This is a crop of a whole-slide image: an H&E-stained breast-cancer sentinel lymph node section at roughly 5× magnification (the crop spans about 0.93 mm).
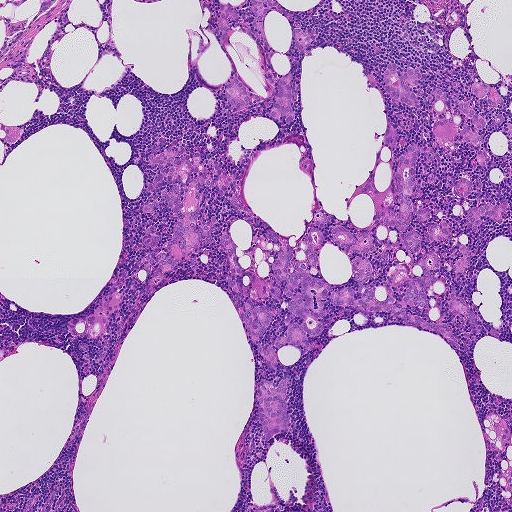
Boundaries of eight metastatic tumour regions, simplified and listed clockwise, largest first: region 1: (246, 0), (274, 0), (294, 19), (292, 23), (294, 27), (303, 31), (312, 28), (315, 30), (316, 35), (315, 39), (308, 46), (311, 55), (299, 55), (293, 47), (291, 27), (286, 19), (275, 10), (270, 9), (264, 17), (265, 32), (270, 50), (262, 46), (254, 33), (254, 20), (250, 2), (237, 9), (240, 17), (232, 22), (231, 32), (223, 49), (216, 28), (220, 5), (234, 6), (243, 4); region 2: (438, 86), (446, 94), (461, 98), (468, 106), (482, 114), (488, 123), (487, 128), (481, 130), (470, 123), (481, 134), (483, 140), (480, 150), (488, 156), (488, 162), (485, 165), (480, 165), (476, 162), (474, 147), (465, 142), (462, 138), (461, 128), (464, 118), (446, 100), (436, 99), (435, 89); region 3: (396, 63), (401, 73), (404, 69), (408, 66), (418, 69), (421, 79), (419, 84), (409, 85), (420, 104), (418, 108), (402, 104), (389, 95), (382, 80), (386, 65); region 4: (505, 201), (507, 205), (501, 224), (484, 216), (480, 218), (480, 229), (476, 232), (471, 232), (467, 229), (465, 218), (469, 209); region 5: (234, 75), (248, 88), (250, 98), (243, 110), (238, 110), (228, 105), (224, 97), (224, 88); region 6: (474, 82), (480, 82), (495, 88), (503, 101), (500, 105), (485, 104), (474, 94), (470, 85); region 7: (464, 178), (469, 180), (471, 184), (471, 190), (468, 194), (464, 197), (459, 197), (454, 194), (453, 189), (454, 184), (457, 180); region 8: (386, 124), (389, 127), (393, 129), (397, 139), (397, 144), (393, 146), (388, 146), (383, 144), (382, 139).
One more annotated tumour region covers about 10% of the frame and lies across its middle.
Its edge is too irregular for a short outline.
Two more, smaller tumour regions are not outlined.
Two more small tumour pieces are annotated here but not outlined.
The annotated tumour makes up about 10% of the crop.